Question: 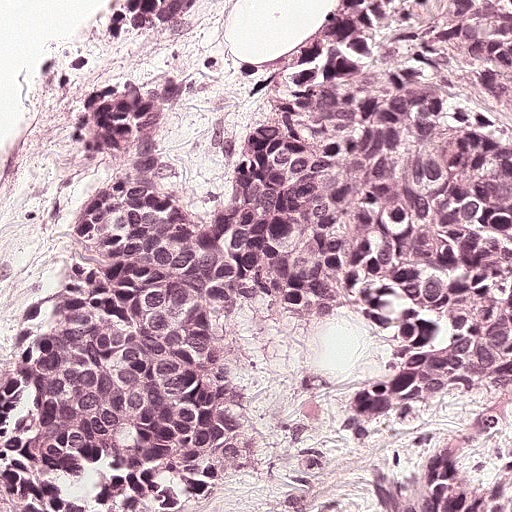
This is a crop of a whole-slide image: an H&E-stained breast-cancer sentinel lymph node section at roughly 20× magnification (the crop spans about 0.25 mm).
What fraction of the image area is metastatic tumour?

Choices:
 (A) about 10% to 20%
 (B) about 5% or less
 (C) about 25% to 45%
 (D) about 50% or more
 (E) none: no tumour is outlined

Answer: (D) about 50% or more
About 70% of the field is tumour.
One metastatic tumour region; its boundary, reduced to 24 corners and listed clockwise: (79, 0), (191, 0), (161, 127), (225, 196), (318, 0), (511, 0), (511, 511), (380, 511), (414, 453), (487, 407), (338, 432), (388, 350), (353, 310), (240, 294), (275, 416), (230, 478), (140, 511), (33, 511), (0, 489), (0, 366), (95, 157), (62, 114), (142, 58), (141, 34).
Question: 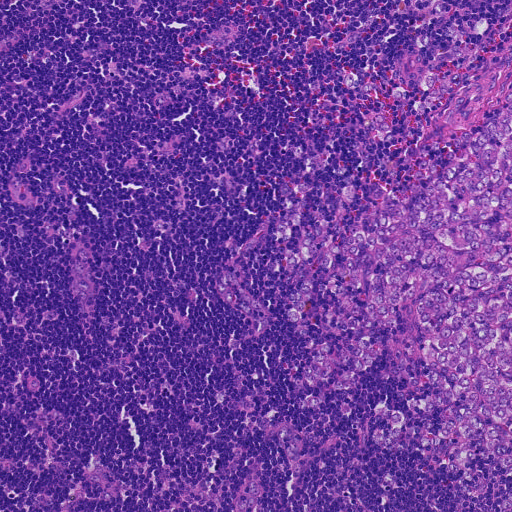
Lymph node section stained with H&E, from a whole-slide image of a breast-cancer sentinel node. Magnification about 10×, about 0.46 mm across the frame.
What fraction of the image area is metastatic tumour?

Choices:
 (A) about 5% or less
 (B) about 10% to 20%
 (C) about 25% to 45%
 (D) about 50% or more
 (E) none: no tumour is outlined

Answer: (B) about 10% to 20%
About 20% of the field is tumour.
Outlines of four tumour regions, largest first (closed clockwise paths, crop pixels): region 1: (509, 92), (511, 473), (466, 444), (374, 445), (380, 416), (437, 430), (444, 408), (406, 400), (437, 386), (417, 296), (357, 384), (306, 408), (302, 368), (334, 338), (290, 325), (287, 310), (302, 284), (314, 306), (334, 296), (315, 258), (324, 245), (410, 194); region 2: (446, 61), (467, 76), (441, 114), (408, 135), (377, 137), (374, 126), (357, 100), (339, 88), (345, 71), (392, 86), (414, 84), (431, 67); region 3: (346, 178), (361, 184), (346, 220), (312, 254), (289, 268), (278, 254), (269, 230), (296, 180), (318, 180), (311, 198), (312, 217), (329, 203); region 4: (511, 478), (511, 511), (498, 511), (502, 504), (505, 489).
Question: 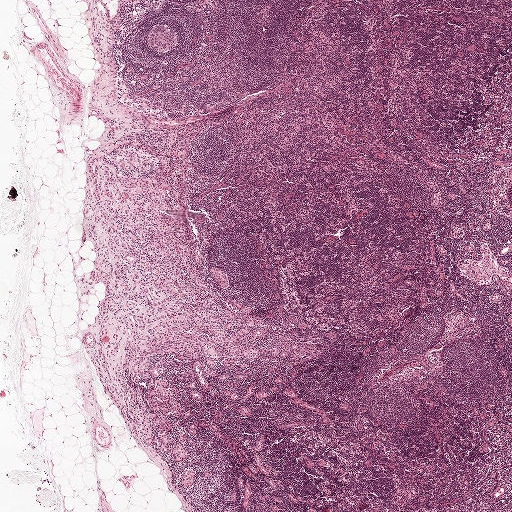
This is a crop of a whole-slide image: an H&E-stained breast-cancer sentinel lymph node section at roughly 2.5× magnification (the crop spans about 2.0 mm).
What fraction of the image area is metastatic tumour?

Choices:
 (A) about 25% to 45%
 (B) none: no tumour is outlined
 (C) about 5% or less
 (D) about 10% to 20%
 (E) about 50% or more

Answer: (D) about 10% to 20%
Five metastatic tumour regions, each outlined as a closed clockwise path in crop pixels (x, y), largest first: region 1: (96, 158), (160, 182), (163, 220), (185, 226), (176, 230), (182, 243), (192, 252), (211, 239), (200, 248), (201, 266), (194, 262), (217, 305), (240, 314), (233, 300), (261, 320), (234, 342), (259, 353), (256, 361), (214, 367), (173, 351), (152, 362), (151, 375), (172, 384), (178, 410), (156, 414), (166, 417), (160, 427), (172, 438), (169, 445), (188, 451), (182, 461), (149, 450), (130, 433), (126, 412), (99, 374), (107, 287), (95, 267), (98, 245), (83, 224), (90, 170); region 2: (186, 150), (189, 154), (188, 164), (185, 169), (183, 179), (179, 180), (173, 180), (172, 171), (179, 163), (179, 153); region 3: (184, 468), (191, 468), (196, 471), (196, 481), (192, 488), (184, 488), (181, 486), (181, 472); region 4: (214, 266), (218, 267), (227, 275), (228, 286), (226, 288), (223, 288), (218, 285), (211, 278), (210, 271), (211, 267); region 5: (171, 131), (177, 133), (176, 154), (175, 156), (167, 156), (164, 151), (164, 146).
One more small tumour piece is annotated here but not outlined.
About 10% of the field is tumour.
Question: 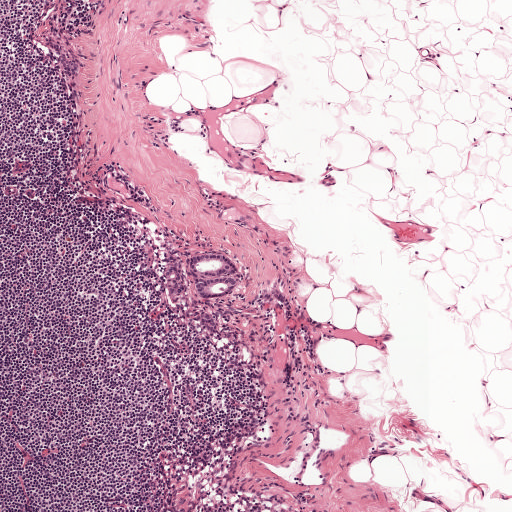
Lymph node section stained with H&E, from a whole-slide image of a breast-cancer sentinel node. Magnification about 5×, about 1 mm across the frame.
What fraction of the image area is metastatic tumour?

Choices:
 (A) about 50% or more
 (B) about 25% to 45%
 (C) about 5% or less
 (D) none: no tumour is outlined
 (E) about 10% to 20%

Answer: (C) about 5% or less
Under 5% of the field is tumour.
Outlines of five tumour regions, largest first (closed clockwise paths, crop pixels): region 1: (217, 251), (232, 258), (240, 265), (244, 275), (241, 285), (235, 294), (225, 298), (203, 300), (198, 299), (192, 290), (186, 259), (196, 254); region 2: (171, 254), (180, 259), (187, 281), (187, 288), (174, 297), (168, 292), (166, 269); region 3: (46, 38), (51, 38), (70, 54), (78, 63), (80, 75), (74, 77), (63, 73), (53, 50), (44, 42); region 4: (189, 310), (200, 313), (198, 315), (209, 315), (214, 320), (216, 328), (215, 333), (208, 332), (199, 324), (196, 317), (198, 316), (191, 318), (186, 316), (185, 312); region 5: (277, 289), (282, 291), (285, 303), (282, 303), (276, 300), (267, 302), (258, 298), (260, 294).